H&E-stained section of a sentinel lymph node (breast cancer), from a whole-slide image, viewed at about 5×: the field is about 0.93 mm across.
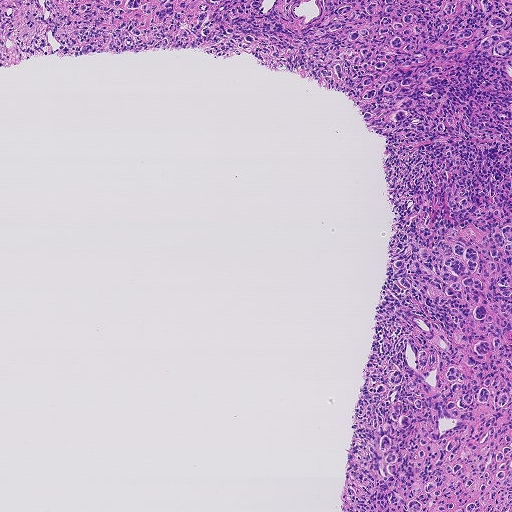
Question: Is any metastatic breast cancer visible in this crop?
Answer: Yes.
Tumour region outline (a closed clockwise path, crop pixels): (0, 0), (511, 0), (511, 511), (341, 511), (393, 215), (386, 137), (368, 133), (347, 96), (247, 53), (0, 69).
Tumour covers about 35% of the frame.